Question: 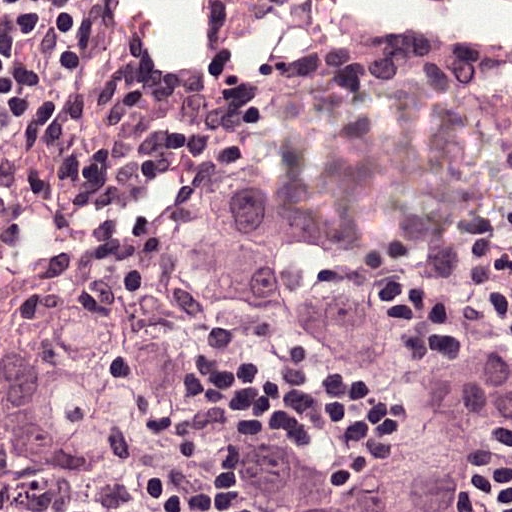
About what magnification does this crop show?

Choices:
 (A) about 2.5×
 (B) about 5×
 (C) about 40×
 (D) about 20×
 (E) about 10×

Answer: (C) about 40×
A 0.12-mm field of an H&E-stained sentinel lymph node from a breast-cancer patient (whole-slide image), shown at about 40×.
One metastatic tumour region; its boundary, reduced to 14 corners and listed clockwise: (376, 168), (400, 210), (392, 260), (413, 318), (439, 329), (511, 324), (511, 511), (45, 511), (39, 471), (0, 400), (0, 319), (100, 245), (174, 245), (239, 171).
Tumour covers about 50% of the frame.